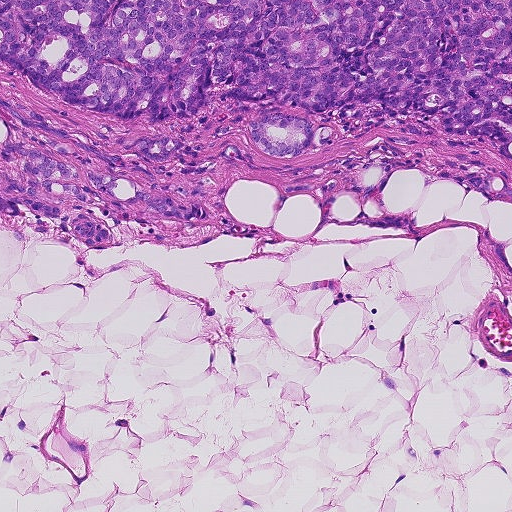
This is a crop of a whole-slide image: an H&E-stained breast-cancer sentinel lymph node section at roughly 10× magnification (the crop spans about 0.46 mm).
Outlines of two tumour regions, largest first (closed clockwise paths, crop pixels): region 1: (0, 0), (511, 0), (511, 169), (483, 143), (364, 104), (311, 120), (302, 155), (266, 157), (247, 126), (261, 113), (307, 113), (247, 100), (170, 123), (185, 143), (154, 162), (126, 146), (169, 137), (166, 123), (92, 114), (0, 62); region 2: (0, 122), (9, 140), (46, 151), (70, 142), (82, 156), (87, 172), (124, 178), (212, 216), (182, 221), (145, 214), (91, 192), (93, 212), (108, 218), (120, 244), (107, 251), (84, 251), (60, 220), (48, 220), (25, 204), (14, 206), (20, 216), (0, 213).
About 30% of this field is tumour.